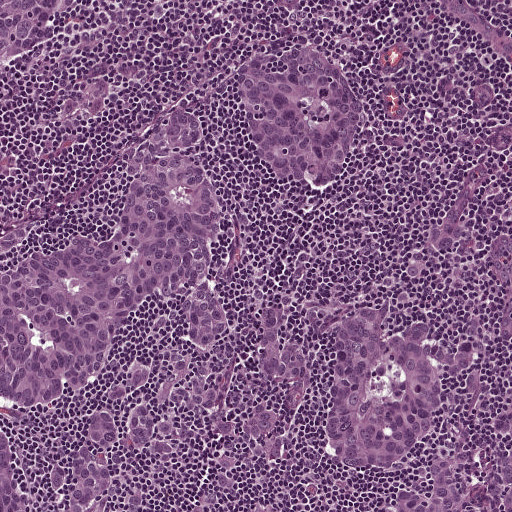
H&E-stained section of a sentinel lymph node (breast cancer), from a whole-slide image, viewed at about 10×: the field is about 0.5 mm across.
Boundaries of three metastatic tumour regions, simplified and listed clockwise, largest first: region 1: (194, 110), (244, 232), (248, 255), (230, 296), (236, 319), (274, 292), (297, 290), (310, 309), (333, 311), (348, 294), (394, 297), (412, 255), (435, 259), (494, 222), (511, 230), (511, 511), (0, 511), (0, 152), (11, 146), (28, 190), (108, 229), (149, 120); region 2: (305, 40), (348, 71), (362, 94), (368, 119), (363, 146), (344, 181), (331, 186), (291, 182), (279, 178), (260, 159), (246, 138), (227, 76), (248, 60), (273, 58), (282, 48); region 3: (0, 0), (77, 0), (60, 20), (52, 38), (29, 46), (0, 63).
Tumour covers about 60% of the frame.